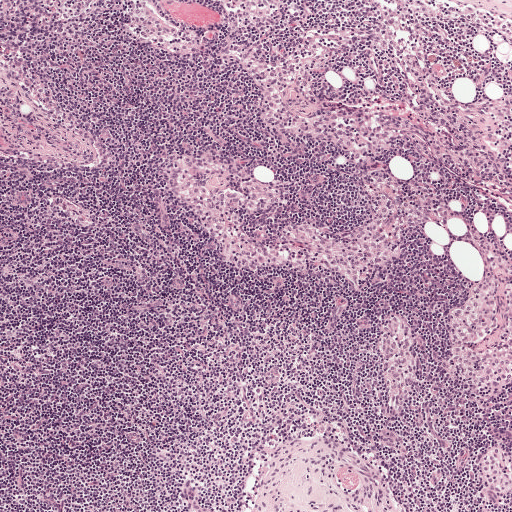
Lymph node section stained with H&E, from a whole-slide image of a breast-cancer sentinel node. Magnification about 5×, about 1 mm across the frame.